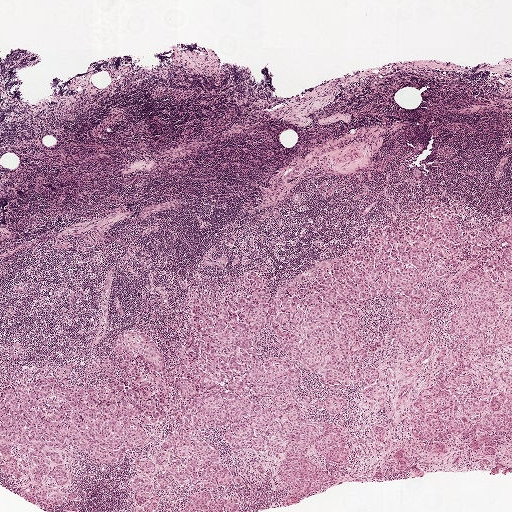
H&E-stained section of a sentinel lymph node (breast cancer), from a whole-slide image, viewed at about 2.5×: the field is about 2.0 mm across.
Question: Which parts of this field are metastatic tumour?
Answer: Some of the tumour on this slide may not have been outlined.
Outlines of four tumour regions, largest first (closed clockwise paths, crop pixels): region 1: (386, 229), (415, 232), (429, 242), (430, 258), (421, 282), (429, 293), (424, 305), (430, 337), (412, 350), (402, 348), (393, 335), (397, 299), (364, 301), (360, 322), (368, 351), (362, 358), (353, 354), (353, 372), (343, 385), (319, 382), (282, 347), (268, 313), (278, 297); region 2: (293, 404), (300, 416), (330, 417), (346, 430), (348, 446), (343, 460), (332, 463), (313, 446), (305, 454), (317, 471), (336, 477), (333, 481), (292, 497), (276, 469), (284, 454), (270, 450), (286, 440), (264, 434), (263, 449), (240, 450), (224, 440), (224, 431), (233, 424), (266, 407); region 3: (493, 260), (511, 272), (511, 303), (504, 305), (497, 312), (490, 327), (492, 330), (502, 319), (511, 317), (511, 346), (495, 350), (482, 359), (474, 360), (468, 374), (459, 374), (450, 368), (454, 342), (450, 315), (459, 303), (457, 287), (462, 271); region 4: (430, 386), (451, 391), (455, 397), (455, 402), (452, 407), (442, 411), (440, 417), (443, 418), (468, 417), (473, 424), (473, 430), (466, 435), (457, 437), (422, 437), (415, 435), (412, 431), (407, 407), (412, 399).
About 10% of the image area is annotated as tumour.